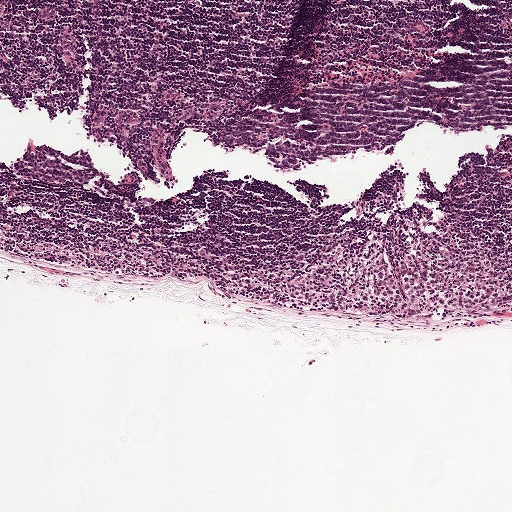
This is a crop of a whole-slide image: an H&E-stained breast-cancer sentinel lymph node section at roughly 5× magnification (the crop spans about 1 mm).
Metastatic tumour outline, simplified to 14 points and listed clockwise in crop pixels (x, y): (363, 236), (393, 238), (414, 251), (460, 244), (511, 267), (511, 319), (492, 323), (319, 313), (264, 299), (250, 280), (251, 270), (262, 262), (285, 260), (328, 243).
The annotated tumour makes up about 5% of the crop.